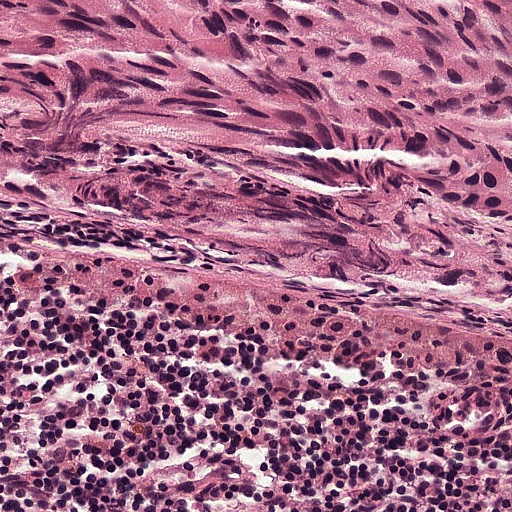
Lymph node section stained with H&E, from a whole-slide image of a breast-cancer sentinel node. Magnification about 20×, about 0.25 mm across the frame.
Question: Is there metastatic carcinoma in this field?
Answer: Yes.
Tumour region outline (a closed clockwise path, crop pixels): (0, 0), (511, 0), (506, 276), (235, 259), (2, 188).
Tumour covers about 50% of the frame.